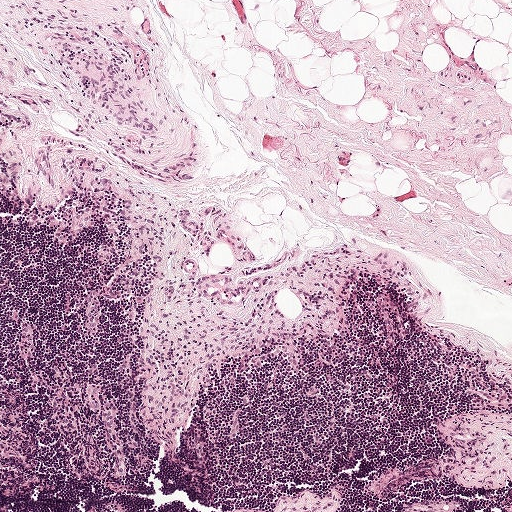
H&E-stained section of a sentinel lymph node (breast cancer), from a whole-slide image, viewed at about 5×: the field is about 1 mm across.